Image:
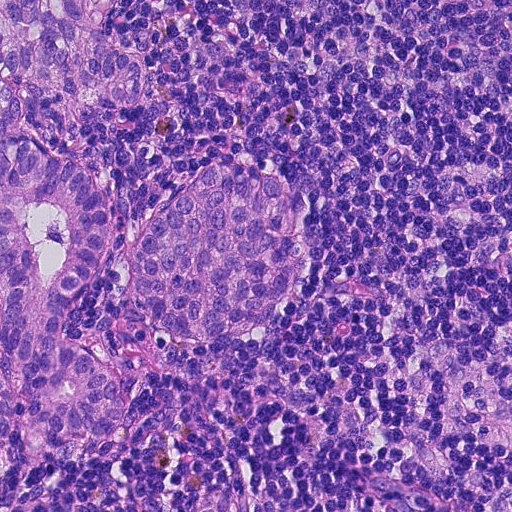
Lymph node section stained with H&E, from a whole-slide image of a breast-cancer sentinel node. Magnification about 20×, about 0.23 mm across the frame.
Question:
Which parts of this field are metastatic tumour?
Answer:
Metastatic tumour outline, simplified to 21 points and listed clockwise in crop pixels (x, y): (0, 0), (120, 0), (154, 94), (80, 140), (122, 236), (208, 160), (257, 159), (310, 212), (302, 287), (246, 338), (172, 352), (136, 338), (120, 250), (61, 338), (118, 376), (131, 448), (106, 476), (68, 472), (64, 511), (32, 439), (0, 441).
Tumour covers about 30% of the frame.

Image:
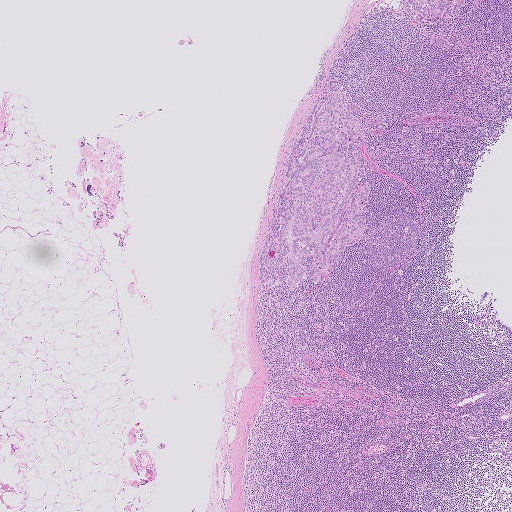
This is a crop of a whole-slide image: an H&E-stained breast-cancer sentinel lymph node section at roughly 2.5× magnification (the crop spans about 2.0 mm).
Question:
Which parts of this field are metastatic tumour?
Answer:
Boundaries of two metastatic tumour regions, simplified and listed clockwise, largest first: region 1: (336, 89), (359, 104), (362, 140), (344, 149), (364, 155), (371, 192), (367, 212), (375, 217), (367, 220), (361, 243), (350, 248), (324, 283), (305, 281), (292, 288), (282, 269), (270, 288), (261, 291), (258, 256), (272, 206), (284, 183), (288, 154), (321, 91); region 2: (399, 0), (465, 0), (452, 16), (437, 23), (408, 16).
About 5% of the image area is annotated as tumour.

Image:
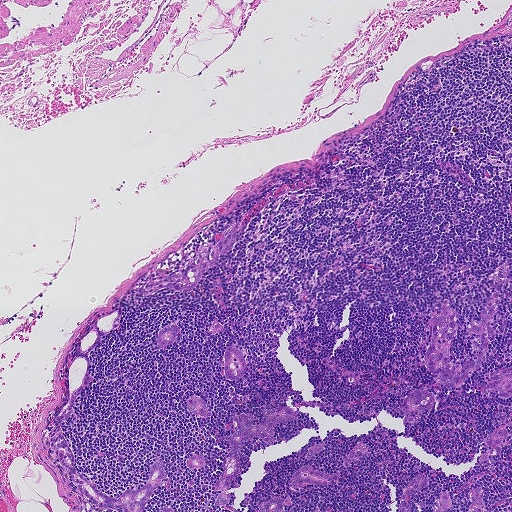
A 0.93-mm field of an H&E-stained sentinel lymph node from a breast-cancer patient (whole-slide image), shown at about 5×.
Question:
Which parts of this field are metastatic tumour?
Answer:
The eight largest tumour regions' boundaries, simplified and listed clockwise, largest first: region 1: (119, 304), (122, 310), (120, 322), (112, 332), (104, 333), (101, 341), (91, 350), (88, 375), (93, 379), (81, 390), (72, 407), (73, 413), (61, 423), (61, 429), (70, 448), (77, 472), (101, 492), (112, 498), (128, 488), (146, 483), (152, 465), (155, 460), (162, 460), (167, 478), (165, 486), (154, 491), (142, 511), (98, 508), (75, 488), (52, 450), (48, 439), (50, 432), (58, 422), (53, 414), (66, 393), (66, 368), (76, 352), (79, 340), (92, 327), (98, 316); region 2: (488, 304), (493, 312), (488, 323), (489, 347), (461, 385), (438, 387), (425, 363), (433, 319), (446, 307), (455, 311), (458, 329), (452, 339), (450, 357), (460, 361), (474, 352), (472, 340), (476, 333), (466, 326), (469, 321), (480, 317), (482, 305); region 3: (285, 406), (295, 412), (290, 421), (274, 426), (272, 438), (261, 440), (256, 436), (246, 440), (240, 450), (240, 469), (225, 490), (229, 500), (214, 504), (221, 490), (215, 490), (227, 457), (225, 436), (234, 428), (234, 419), (238, 415), (244, 413), (253, 424), (259, 424), (268, 409); region 4: (241, 219), (233, 249), (229, 253), (218, 257), (217, 264), (207, 270), (198, 286), (181, 292), (164, 287), (147, 293), (140, 293), (134, 290), (150, 287), (159, 278), (183, 270), (192, 260), (197, 257), (198, 245), (216, 243); region 5: (417, 388), (429, 390), (436, 400), (436, 406), (432, 410), (416, 416), (415, 424), (406, 427), (402, 422), (405, 412), (402, 404), (404, 399), (412, 390); region 6: (304, 464), (327, 474), (338, 474), (327, 484), (316, 485), (304, 483), (300, 488), (295, 490), (289, 488), (288, 483), (294, 473); region 7: (232, 346), (237, 349), (245, 364), (245, 371), (242, 376), (231, 380), (225, 378), (222, 373), (223, 354), (226, 347); region 8: (511, 366), (511, 395), (509, 399), (502, 399), (495, 390), (486, 390), (486, 385), (491, 374).
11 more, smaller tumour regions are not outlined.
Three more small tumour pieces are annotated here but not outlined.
About 5% of this field is tumour.

Image:
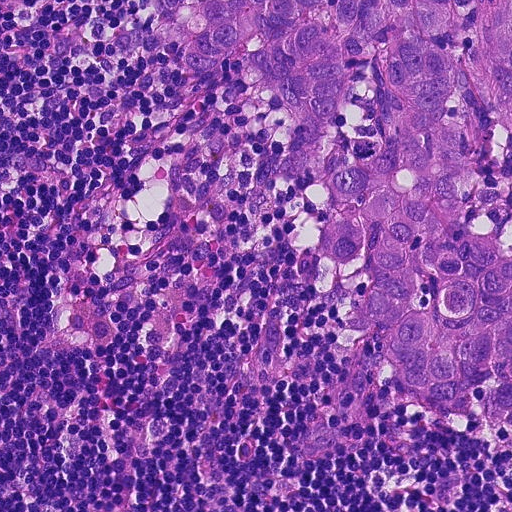
A 0.23-mm field of an H&E-stained sentinel lymph node from a breast-cancer patient (whole-slide image), shown at about 20×.
Question:
Which parts of this field are metastatic tumour?
Answer:
The outlined metastatic tumour's edge, as a closed clockwise path of 17 points: (511, 0), (511, 433), (485, 402), (459, 394), (434, 406), (410, 394), (364, 324), (375, 271), (364, 246), (344, 264), (320, 250), (328, 160), (318, 136), (240, 58), (187, 69), (168, 18), (146, 2).
About 30% of this field is tumour.